Image:
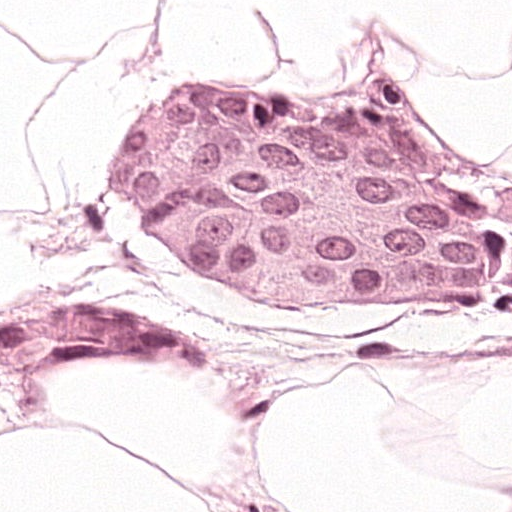
A 0.12-mm field of an H&E-stained sentinel lymph node from a breast-cancer patient (whole-slide image), shown at about 40×.
Question:
Which parts of this field are metastatic tumour?
Answer:
Outlines of two tumour regions, largest first (closed clockwise paths, crop pixels): region 1: (376, 16), (406, 76), (450, 120), (511, 146), (511, 290), (269, 301), (121, 209), (125, 94), (184, 65), (373, 46); region 2: (125, 272), (162, 283), (228, 316), (242, 379), (165, 357), (114, 357), (95, 372), (0, 386), (0, 294), (50, 279).
Tumour covers about 40% of the frame.